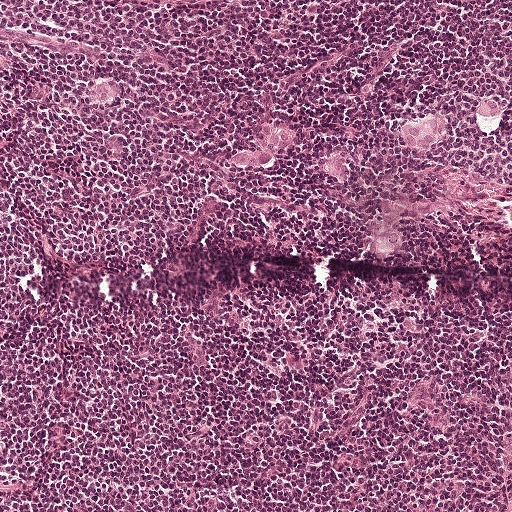
H&E-stained section of a sentinel lymph node (breast cancer), from a whole-slide image, viewed at about 10×: the field is about 0.5 mm across.
Outlines of four tumour regions, largest first (closed clockwise paths, crop pixels): region 1: (429, 112), (438, 116), (446, 123), (446, 139), (440, 144), (431, 143), (425, 151), (404, 142), (398, 131), (402, 120); region 2: (281, 123), (290, 125), (295, 130), (295, 137), (280, 151), (270, 151), (272, 154), (271, 162), (260, 164), (255, 167), (238, 163), (231, 158), (234, 152), (244, 148), (267, 150), (265, 149), (265, 142), (267, 129); region 3: (112, 76), (120, 80), (123, 86), (118, 102), (108, 105), (90, 103), (88, 99), (88, 92), (92, 80); region 4: (329, 153), (343, 156), (346, 159), (347, 166), (350, 174), (349, 181), (334, 180), (328, 177), (326, 171), (317, 166), (318, 157).
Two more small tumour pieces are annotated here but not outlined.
Tumour covers under 5% of the frame.